A 0.5-mm field of an H&E-stained sentinel lymph node from a breast-cancer patient (whole-slide image), shown at about 10×.
Image:
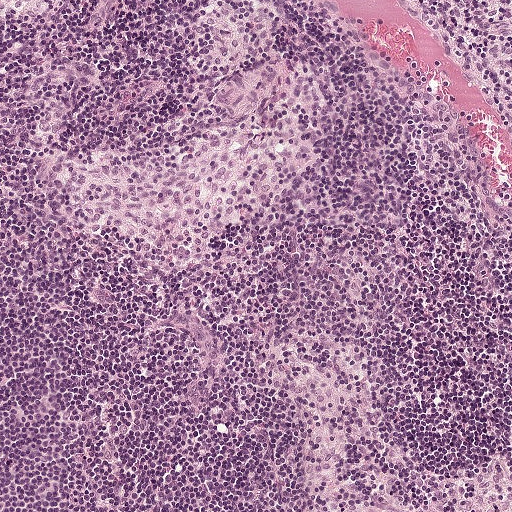
Question:
Does this lymph node field contain metastatic tumour?
Answer:
No, this field holds no outlined metastasis.